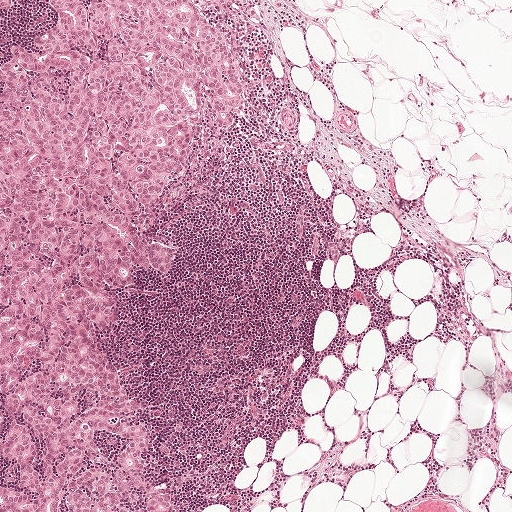
A 1-mm field of an H&E-stained sentinel lymph node from a breast-cancer patient (whole-slide image), shown at about 5×.
This field holds annotated metastatic tumour.
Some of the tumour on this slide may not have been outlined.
The outlined metastatic tumour's edge, as a closed clockwise path of 23 points: (46, 0), (195, 0), (244, 105), (146, 211), (170, 269), (134, 270), (110, 328), (93, 322), (140, 407), (112, 424), (147, 428), (94, 443), (111, 460), (151, 441), (138, 472), (170, 511), (0, 511), (9, 422), (43, 466), (40, 440), (0, 399), (0, 64), (52, 24).
About 30% of the image area is annotated as tumour.